Question: 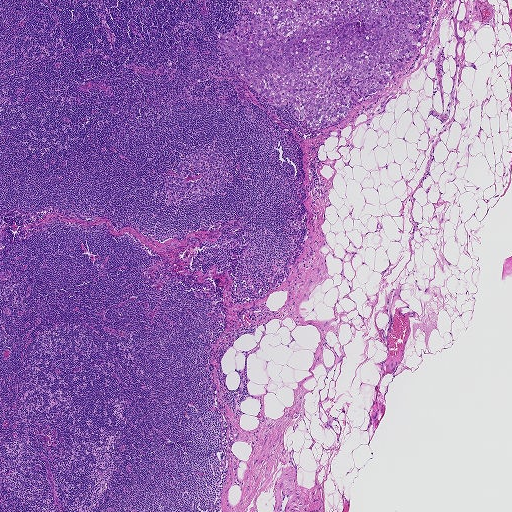
This is a crop of a whole-slide image: an H&E-stained breast-cancer sentinel lymph node section at roughly 2.5× magnification (the crop spans about 1.9 mm).
Estimate the proportion of this field that is metastatic tumour.

Choices:
 (A) about 25% to 45%
 (B) about 50% or more
 (C) none: no tumour is outlined
 (D) about 5% or less
 (E) about 10% to 20%

Answer: (D) about 5% or less
About 5% of the field is tumour.
Metastatic tumour outline, simplified to 17 points and listed clockwise in crop pixels (x, y): (238, 0), (433, 0), (418, 53), (405, 72), (371, 100), (353, 107), (344, 119), (311, 130), (304, 119), (294, 118), (292, 103), (273, 105), (251, 88), (226, 52), (218, 48), (220, 32), (243, 18).